Question: 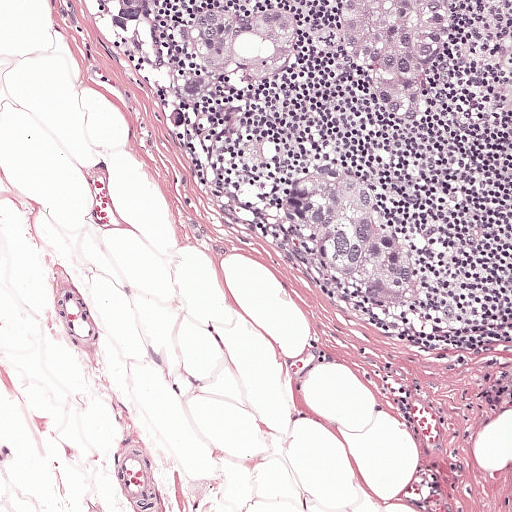
About what magnification does this crop show?

Choices:
 (A) about 2.5×
 (B) about 20×
 (C) about 10×
 (D) about 5×
 (E) about 40×

Answer: (C) about 10×
A 0.5-mm field of an H&E-stained sentinel lymph node from a breast-cancer patient (whole-slide image), shown at about 10×.
Four metastatic tumour regions, each outlined as a closed clockwise path in crop pixels (x, y), largest first: region 1: (320, 161), (362, 168), (381, 184), (412, 245), (421, 272), (423, 301), (413, 310), (401, 309), (332, 278), (286, 246), (272, 221), (272, 189), (284, 177); region 2: (336, 0), (454, 0), (457, 25), (428, 72), (426, 114), (418, 129), (406, 133), (381, 125), (364, 86), (332, 55), (326, 39); region 3: (281, 0), (294, 1), (303, 8), (304, 34), (288, 74), (276, 87), (206, 101), (190, 137), (177, 137), (167, 129), (166, 116), (172, 88), (194, 71), (182, 46), (183, 27), (192, 12), (202, 5), (247, 9); region 4: (88, 0), (154, 0), (149, 23), (138, 27), (110, 25).
Tumour covers about 15% of the frame.